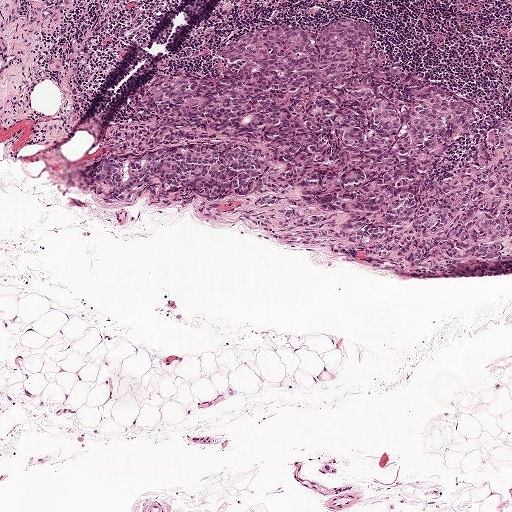
A 1-mm field of an H&E-stained sentinel lymph node from a breast-cancer patient (whole-slide image), shown at about 5×.
Question: Is any metastatic breast cancer visible in this crop?
Answer: Yes.
Metastatic tumour outline, simplified to 19 points and listed clockwise in crop pixels (x, y): (271, 22), (314, 40), (366, 22), (371, 55), (482, 108), (429, 184), (511, 124), (511, 257), (392, 262), (296, 186), (268, 205), (157, 201), (151, 176), (102, 194), (104, 162), (242, 138), (140, 94), (214, 75), (225, 45).
About 20% of the image area is annotated as tumour.